Question: 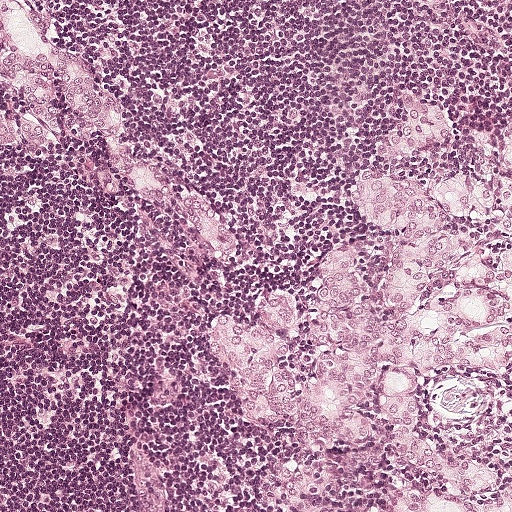
A 0.5-mm field of an H&E-stained sentinel lymph node from a breast-cancer patient (whole-slide image), shown at about 10×.
Estimate the proportion of this field that is metastatic tumour.

Choices:
 (A) about 5% or less
 (B) about 25% to 45%
 (C) about 10% to 20%
 (D) none: no tumour is outlined
 (E) about 50% or more

Answer: (B) about 25% to 45%
About 35% of the field is tumour.
Boundaries of two metastatic tumour regions, simplified and listed clockwise, largest first: region 1: (419, 99), (462, 141), (402, 164), (427, 188), (490, 165), (511, 115), (511, 375), (430, 373), (414, 415), (511, 462), (511, 511), (377, 511), (403, 480), (346, 444), (333, 511), (264, 511), (285, 444), (232, 426), (207, 331), (320, 297), (353, 175); region 2: (27, 0), (114, 87), (124, 104), (127, 137), (173, 172), (210, 188), (246, 230), (244, 268), (222, 268), (174, 236), (161, 215), (128, 207), (115, 194), (92, 147), (43, 137), (27, 152), (0, 148), (0, 4).